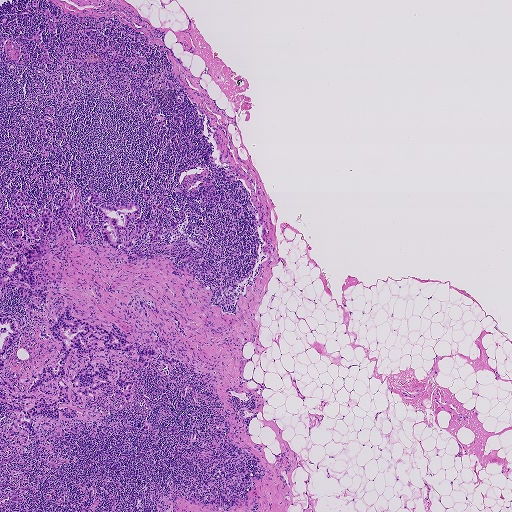
Lymph node section stained with H&E, from a whole-slide image of a breast-cancer sentinel node. Magnification about 2.5×, about 1.9 mm across the frame.
Question: Trace the edge of each tumour region in this crop, as (x, y) pixel points.
Answer: Outlines of three tumour regions, largest first (closed clockwise paths, crop pixels): region 1: (23, 189), (38, 208), (59, 207), (57, 237), (32, 263), (44, 261), (49, 305), (115, 323), (188, 367), (116, 353), (133, 397), (96, 390), (70, 406), (78, 418), (60, 416), (77, 431), (8, 444), (20, 432), (0, 430), (11, 420), (0, 402), (0, 316), (26, 320), (1, 357), (18, 388), (60, 345), (38, 336), (45, 316), (29, 317), (13, 285), (0, 301), (0, 230), (17, 233), (0, 218), (14, 210), (27, 233); region 2: (90, 191), (100, 194), (101, 199), (95, 204), (106, 202), (116, 204), (120, 195), (128, 203), (133, 201), (138, 202), (141, 206), (139, 217), (147, 224), (133, 246), (136, 248), (146, 243), (153, 229), (158, 229), (175, 219), (179, 209), (184, 212), (185, 217), (183, 220), (178, 220), (178, 226), (173, 229), (167, 229), (164, 232), (164, 238), (150, 245), (140, 258), (130, 259), (104, 241), (99, 232), (85, 223), (84, 214), (89, 212), (89, 207), (83, 199); region 3: (138, 299), (142, 299), (150, 299), (154, 302), (155, 306), (159, 307), (167, 311), (178, 318), (181, 326), (186, 333), (186, 336), (179, 331), (176, 323), (174, 320), (164, 314), (162, 311), (158, 310), (160, 312), (157, 312), (145, 307), (147, 313), (147, 318), (146, 318), (143, 314), (142, 310), (142, 316), (138, 316), (137, 312), (139, 308).
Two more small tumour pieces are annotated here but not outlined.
Tumour covers about 10% of the frame.